A 2.0-mm field of an H&E-stained sentinel lymph node from a breast-cancer patient (whole-slide image), shown at about 2.5×.
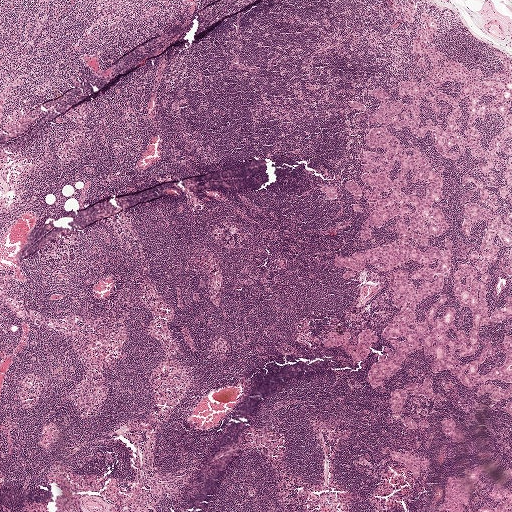
Eight metastatic tumour regions, each outlined as a closed clockwise path in crop pixels (x, y), largest first: region 1: (370, 328), (376, 333), (376, 340), (375, 343), (371, 342), (366, 358), (357, 361), (352, 359), (341, 346), (332, 348), (326, 346), (322, 342), (330, 331), (342, 333), (344, 331), (350, 335), (350, 338), (347, 341), (351, 344), (357, 342), (360, 331); region 2: (423, 380), (428, 380), (432, 395), (414, 404), (410, 394), (405, 394), (403, 410), (396, 413), (392, 412), (388, 402), (391, 390), (401, 388), (406, 383), (418, 384); region 3: (390, 449), (402, 454), (407, 451), (419, 460), (428, 459), (427, 468), (419, 470), (418, 477), (413, 478), (404, 464), (394, 461), (390, 457), (388, 451); region 4: (508, 384), (511, 385), (511, 398), (509, 397), (507, 400), (494, 400), (486, 393), (482, 396), (475, 396), (475, 392), (477, 389), (480, 386), (483, 385), (494, 385), (501, 388), (505, 389); region 5: (448, 418), (452, 421), (455, 424), (454, 428), (464, 434), (464, 441), (459, 443), (443, 434), (440, 426), (441, 420); region 6: (389, 0), (398, 2), (402, 8), (404, 7), (405, 0), (412, 0), (415, 10), (412, 22), (408, 22), (403, 20); region 7: (323, 185), (333, 187), (337, 193), (337, 197), (333, 198), (326, 198), (318, 189); region 8: (349, 101), (357, 101), (363, 103), (365, 106), (364, 112), (359, 112), (352, 109), (346, 104).
Two more tumour regions are annotated: one covers about 15% of the frame and lies mostly in its right half; one covers under 5% of the frame and lies mostly in its bottom right.
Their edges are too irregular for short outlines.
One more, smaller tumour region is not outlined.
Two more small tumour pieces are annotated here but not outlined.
Tumour covers about 15% of the frame.